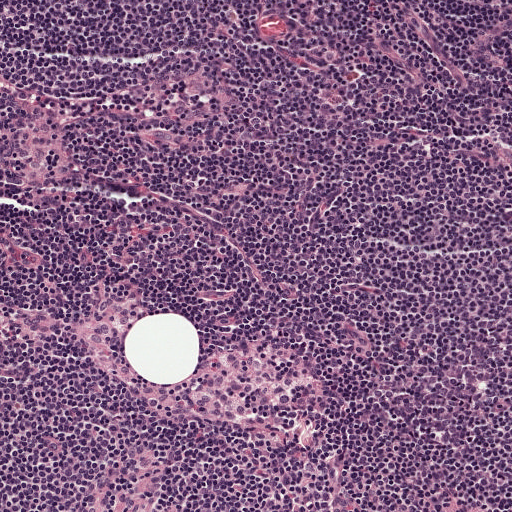
A 0.5-mm field of an H&E-stained sentinel lymph node from a breast-cancer patient (whole-slide image), shown at about 10×.